H&E-stained section of a sentinel lymph node (breast cancer), from a whole-slide image, viewed at about 2.5×: the field is about 2.0 mm across.
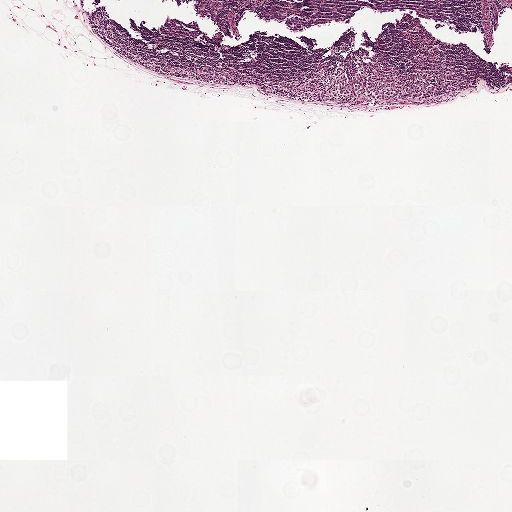
Question: Where is the metastatic tumour in this field? Give each region's outline as (x, y) pixel points.
Answer: Tumour region outline (a closed clockwise path, crop pixels): (346, 64), (360, 72), (383, 68), (403, 75), (417, 96), (416, 102), (401, 107), (318, 104), (289, 97), (278, 88), (278, 81), (321, 66).
Under 5% of the image area is annotated as tumour.